Question: 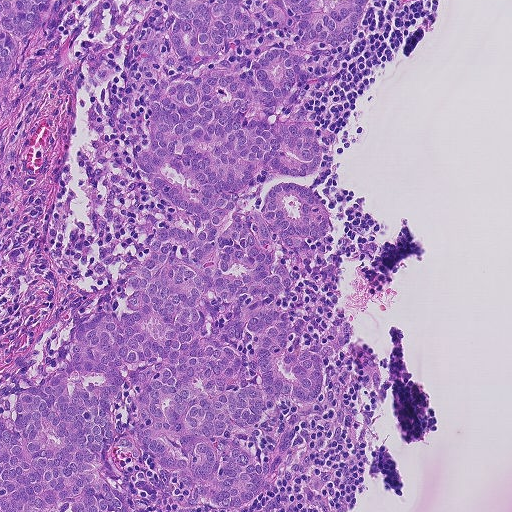
A 0.46-mm field of an H&E-stained sentinel lymph node from a breast-cancer patient (whole-slide image), shown at about 10×.
About how much of this crop is taken up by metastatic carcinoma?

Choices:
 (A) about 50% or more
 (B) about 10% to 20%
 (C) none: no tumour is outlined
 (D) about 5% or less
 (E) about 25% to 45%

Answer: (A) about 50% or more
About 65% of the field is tumour.
The outlined metastatic tumour's edge, as a closed clockwise path of 22 points: (0, 0), (374, 0), (349, 62), (302, 110), (336, 129), (338, 147), (306, 186), (333, 232), (295, 273), (290, 310), (306, 320), (302, 346), (347, 316), (356, 333), (331, 360), (350, 429), (337, 442), (329, 406), (310, 407), (306, 458), (282, 508), (0, 511).